A 0.23-mm field of an H&E-stained sentinel lymph node from a breast-cancer patient (whole-slide image), shown at about 20×.
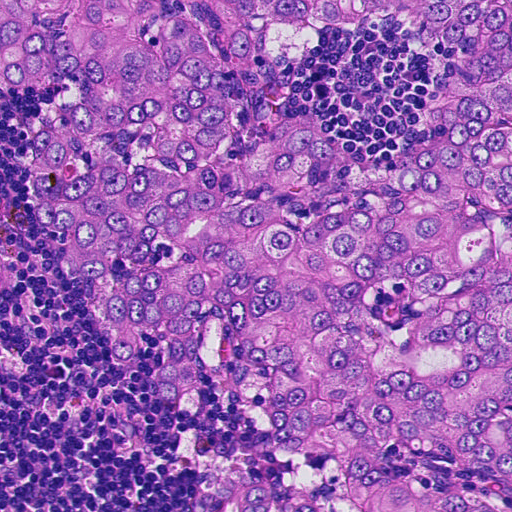
Question: Trace the edge of each tumour region in this crop, as (x, y) pixel points.
Answer: Tumour region outline (a closed clockwise path, crop pixels): (0, 0), (511, 0), (511, 511), (189, 511), (232, 458), (298, 470), (247, 398), (162, 399), (110, 356), (23, 170), (29, 140), (71, 90), (52, 81), (0, 86).
Tumour covers about 80% of the frame.